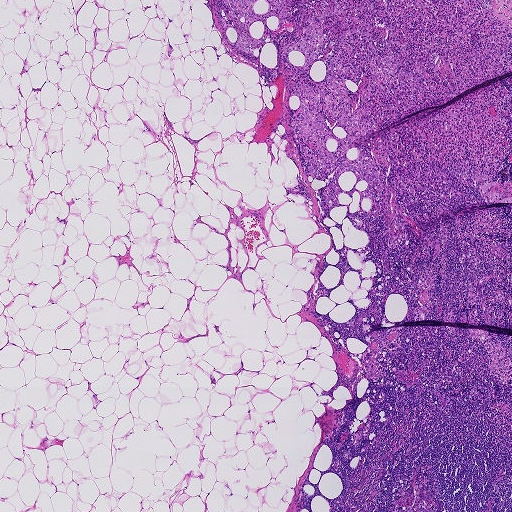
Lymph node section stained with H&E, from a whole-slide image of a breast-cancer sentinel node. Magnification about 2.5×, about 1.9 mm across the frame.
One metastatic tumour region; its boundary, reduced to 23 corners and listed clockwise: (480, 0), (511, 27), (511, 69), (346, 144), (500, 81), (501, 170), (428, 209), (411, 186), (406, 206), (389, 166), (378, 216), (355, 191), (330, 209), (334, 169), (310, 173), (290, 124), (301, 74), (282, 58), (306, 12), (268, 18), (250, 56), (219, 23), (222, 2).
The annotated tumour makes up about 15% of the crop.